Image:
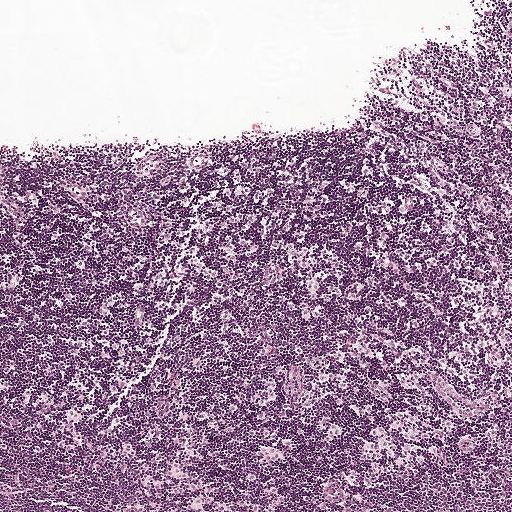
A 1-mm field of an H&E-stained sentinel lymph node from a breast-cancer patient (whole-slide image), shown at about 5×.
Question:
Is any metastatic breast cancer visible in this crop?
Answer:
No, this field holds no outlined metastasis.